Question: 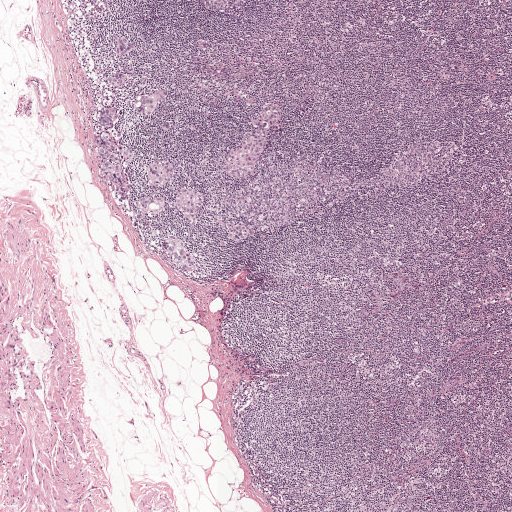
This is a crop of a whole-slide image: an H&E-stained breast-cancer sentinel lymph node section at roughly 2.5× magnification (the crop spans about 2.0 mm).
Estimate the proportion of this field that is metastatic tumour.

Choices:
 (A) none: no tumour is outlined
 (B) about 50% or more
 (C) about 25% to 45%
 (D) about 10% to 20%
 (E) about 5% or less

Answer: (E) about 5% or less
Outlines of the eight largest metastatic tumour regions, each a closed clockwise path in crop pixels (x, y), largest first: region 1: (106, 106), (114, 106), (119, 109), (121, 115), (116, 127), (121, 132), (122, 142), (134, 152), (134, 156), (131, 161), (121, 160), (123, 168), (131, 186), (128, 200), (125, 201), (116, 199), (101, 179), (95, 148), (97, 135), (102, 131), (103, 128), (96, 128), (95, 125), (102, 108); region 2: (265, 103), (277, 105), (281, 109), (281, 125), (267, 132), (265, 146), (249, 175), (242, 178), (235, 178), (229, 174), (225, 166), (227, 156), (230, 150), (239, 145), (244, 133), (255, 129), (248, 123), (248, 120), (260, 114), (263, 104); region 3: (171, 235), (181, 237), (186, 241), (194, 256), (196, 270), (191, 272), (174, 264), (162, 256), (159, 250), (159, 242), (162, 239); region 4: (182, 188), (188, 188), (204, 194), (205, 201), (198, 213), (195, 227), (186, 226), (182, 216), (172, 205), (175, 194); region 5: (161, 195), (167, 197), (167, 203), (163, 213), (160, 216), (142, 220), (138, 229), (135, 229), (132, 224), (134, 217), (139, 213), (136, 202), (141, 196), (152, 197); region 6: (161, 89), (169, 89), (167, 98), (158, 102), (151, 114), (146, 116), (138, 115), (132, 106), (132, 102), (136, 94), (150, 94); region 7: (157, 159), (172, 164), (173, 168), (169, 181), (160, 187), (151, 186), (147, 171), (149, 164); region 8: (229, 220), (244, 222), (256, 228), (255, 234), (247, 241), (237, 242), (227, 239), (229, 245), (222, 246), (219, 244), (219, 242), (225, 240), (224, 236), (229, 231), (226, 223).
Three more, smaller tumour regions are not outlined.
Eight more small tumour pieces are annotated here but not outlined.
About 5% of the field is tumour.
Question: 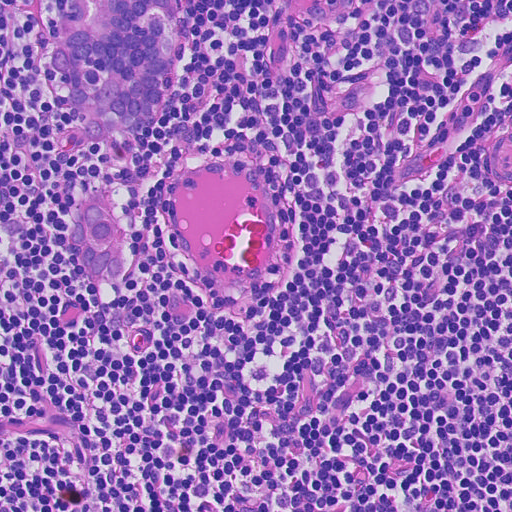
A 0.23-mm field of an H&E-stained sentinel lymph node from a breast-cancer patient (whole-slide image), shown at about 20×.
Estimate the proportion of this field that is metastatic tumour.

Choices:
 (A) about 25% to 45%
 (B) about 10% to 20%
 (C) about 5% or less
 (D) none: no tumour is outlined
 (E) about 50% or more

Answer: (C) about 5% or less
About 5% of the field is tumour.
Boundaries of two metastatic tumour regions, simplified and listed clockwise, largest first: region 1: (65, 0), (178, 0), (182, 36), (156, 122), (142, 131), (94, 139), (68, 99), (65, 78), (48, 66), (57, 14); region 2: (89, 197), (100, 197), (128, 232), (126, 254), (129, 268), (119, 283), (102, 280), (66, 254), (64, 228).
Question: 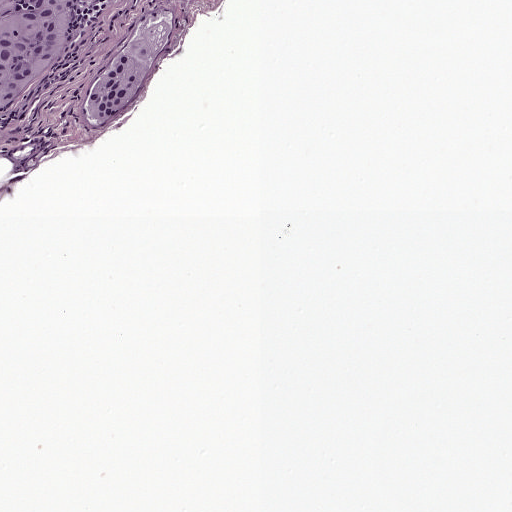
This is a crop of a whole-slide image: an H&E-stained breast-cancer sentinel lymph node section at roughly 10× magnification (the crop spans about 0.5 mm).
Estimate the proportion of this field that is metastatic tumour.

Choices:
 (A) none: no tumour is outlined
 (B) about 50% or more
 (C) about 25% to 45%
 (D) about 5% or less
 (E) about 10% to 20%

Answer: (D) about 5% or less
About 5% of the field is tumour.
Outlines of two tumour regions, largest first (closed clockwise paths, crop pixels): region 1: (0, 0), (76, 0), (74, 28), (56, 72), (24, 106), (0, 121); region 2: (161, 13), (168, 28), (146, 69), (142, 92), (126, 107), (106, 120), (84, 114), (86, 92), (100, 73), (117, 58), (132, 41), (146, 19).
Question: 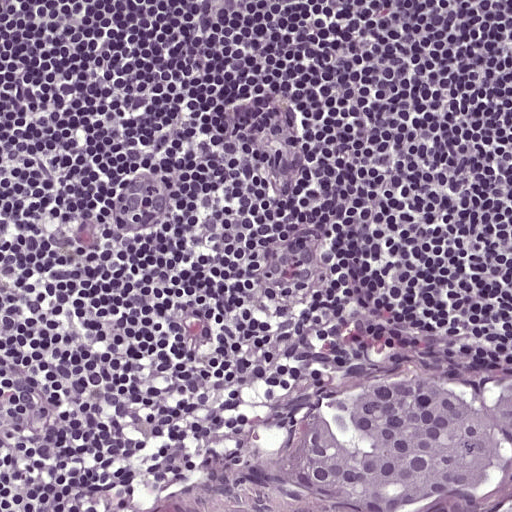
Lymph node section stained with H&E, from a whole-slide image of a breast-cancer sentinel node. Magnification about 20×, about 0.25 mm across the frame.
Estimate the proportion of this field that is metastatic tumour.

Choices:
 (A) none: no tumour is outlined
 (B) about 5% or less
 (C) about 10% to 20%
 (D) about 25% to 45%
 (E) about 50% or more

Answer: (C) about 10% to 20%
About 10% of the field is tumour.
One metastatic tumour region; its boundary, reduced to 15 corners and listed clockwise: (418, 380), (462, 390), (511, 381), (511, 464), (498, 472), (486, 498), (471, 502), (426, 502), (406, 511), (310, 508), (240, 480), (242, 467), (268, 453), (318, 404), (374, 382).